A 0.5-mm field of an H&E-stained sentinel lymph node from a breast-cancer patient (whole-slide image), shown at about 10×.
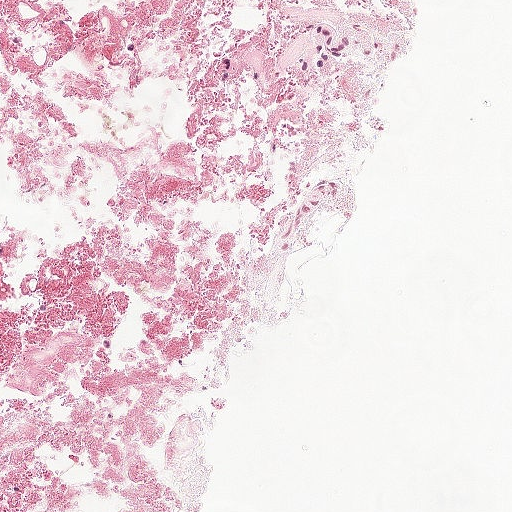
Question: Is there metastatic carcinoma in this field?
Answer: No, this field holds no outlined metastasis.